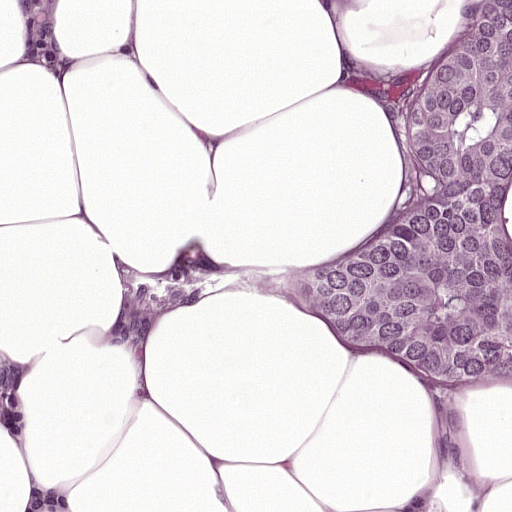
This is a crop of a whole-slide image: an H&E-stained breast-cancer sentinel lymph node section at roughly 20× magnification (the crop spans about 0.25 mm).
Question: Which parts of this field are metastatic tumour? Answer with the outline of each region, in pixels.
Answer: Metastatic tumour outline, simplified to 8 points and listed clockwise in crop pixels (x, y): (476, 0), (511, 0), (511, 378), (410, 370), (352, 355), (309, 318), (295, 262), (347, 240).
About 20% of the image area is annotated as tumour.